H&E-stained section of a sentinel lymph node (breast cancer), from a whole-slide image, viewed at about 2.5×: the field is about 2.0 mm across.
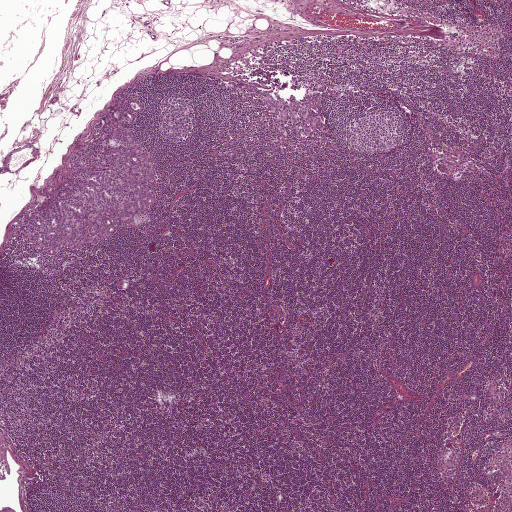
Question: Where is the metastatic tumour in this field?
Answer: Outlines of two tumour regions, largest first (closed clockwise paths, crop pixels): region 1: (116, 93), (143, 94), (148, 103), (134, 121), (140, 141), (154, 159), (158, 183), (154, 205), (143, 227), (120, 231), (98, 247), (71, 250), (59, 257), (45, 256), (23, 242), (12, 242), (11, 224), (45, 202), (64, 182), (69, 159), (87, 147), (94, 122); region 2: (230, 79), (262, 89), (273, 89), (284, 83), (322, 82), (326, 87), (322, 110), (325, 135), (306, 137), (286, 125), (281, 128), (262, 118), (260, 110), (250, 105), (244, 98), (230, 93), (227, 83).
The annotated tumour makes up about 5% of the crop.